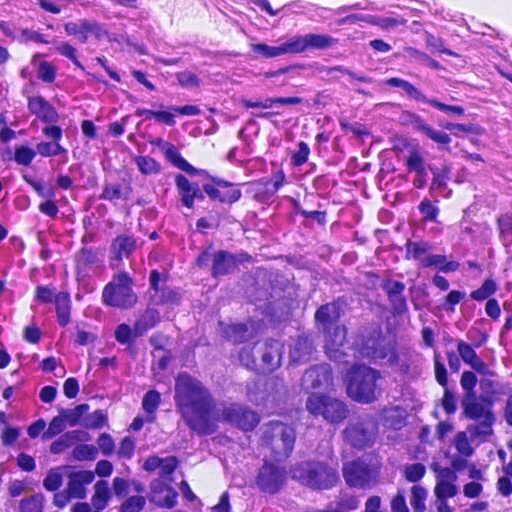
Lymph node section stained with H&E, from a whole-slide image of a breast-cancer sentinel node. Magnification about 40×, about 0.12 mm across the frame.
Tumour region outline (a closed clockwise path, crop pixels): (274, 256), (376, 293), (415, 359), (422, 394), (409, 464), (382, 489), (313, 508), (278, 504), (248, 486), (235, 453), (202, 439), (181, 410), (175, 375), (214, 293).
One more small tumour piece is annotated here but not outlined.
About 15% of the image area is annotated as tumour.